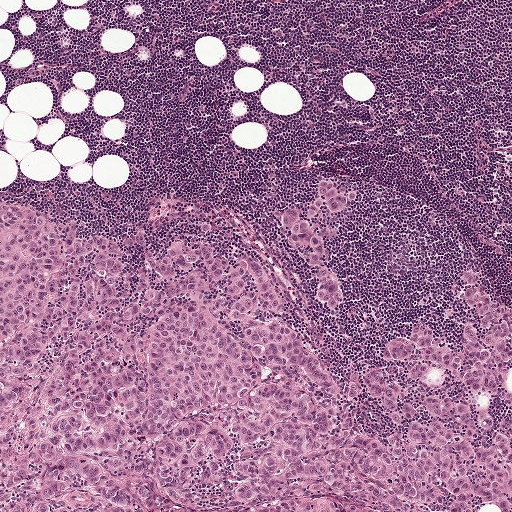
H&E-stained section of a sentinel lymph node (breast cancer), from a whole-slide image, viewed at about 5×: the field is about 1 mm across.
Two metastatic tumour regions, each outlined as a closed clockwise path in crop pixels (x, y), largest first: region 1: (0, 199), (31, 202), (83, 236), (149, 229), (158, 248), (213, 223), (216, 244), (237, 246), (280, 281), (338, 368), (375, 363), (386, 336), (414, 319), (458, 348), (458, 271), (477, 271), (511, 306), (511, 511), (0, 511); region 2: (317, 180), (331, 180), (343, 189), (355, 190), (357, 198), (345, 213), (333, 214), (329, 219), (334, 237), (327, 244), (328, 254), (345, 291), (340, 311), (332, 313), (317, 300), (317, 279), (310, 264), (289, 248), (280, 232), (276, 216), (285, 206), (303, 207), (314, 203), (317, 199).
About 50% of the image area is annotated as tumour.